H&E-stained section of a sentinel lymph node (breast cancer), from a whole-slide image, viewed at about 20×: the field is about 0.25 mm across.
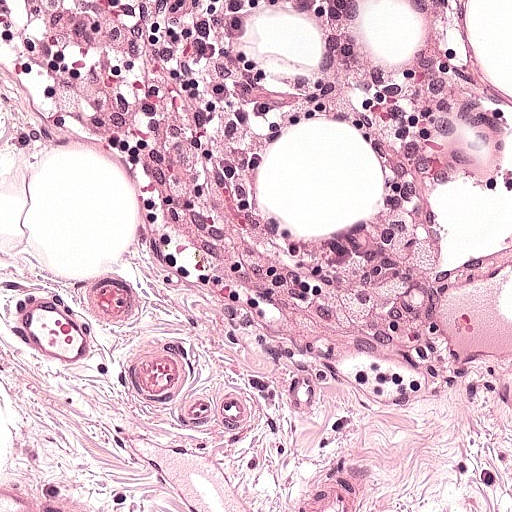
Question: Is there metastatic carcinoma in this field?
Answer: No. No metastatic tumour is outlined in this field.